Question: 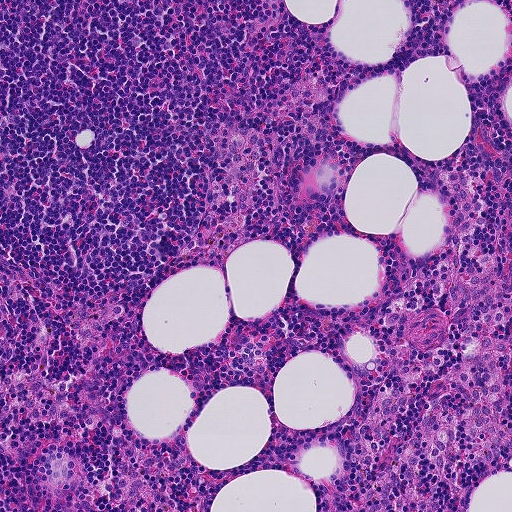
At roughly what magnification is this field shown?

Choices:
 (A) about 5×
 (B) about 10×
 (C) about 40×
 (D) about 20×
 (E) about 2.5×

Answer: (B) about 10×
Lymph node section stained with H&E, from a whole-slide image of a breast-cancer sentinel node. Magnification about 10×, about 0.46 mm across the frame.